Question: 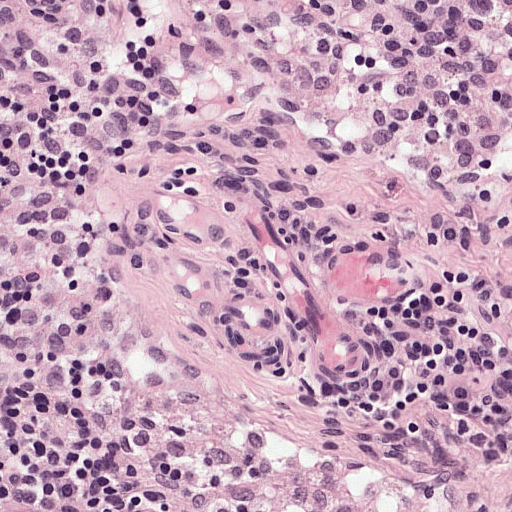
About what magnification does this crop show?

Choices:
 (A) about 10×
 (B) about 20×
 (C) about 2.5×
 (D) about 5×
 (E) about 40×

Answer: (B) about 20×
Lymph node section stained with H&E, from a whole-slide image of a breast-cancer sentinel node. Magnification about 20×, about 0.25 mm across the frame.